Question: 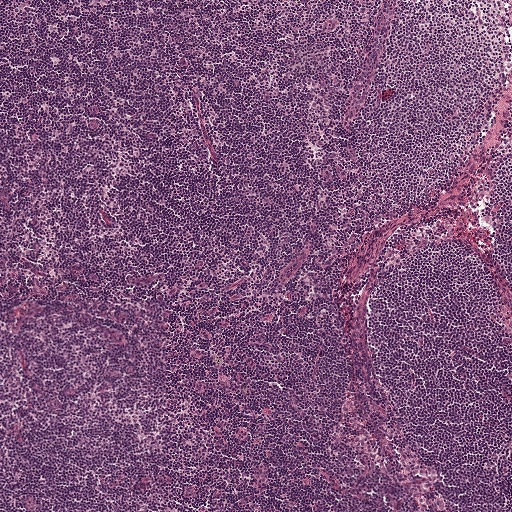
Which magnification is this H&E lymph node field most likely shown at?

Choices:
 (A) about 10×
 (B) about 5×
 (C) about 40×
 (D) about 20×
 (E) about 2.5×

Answer: (B) about 5×
This is a crop of a whole-slide image: an H&E-stained breast-cancer sentinel lymph node section at roughly 5× magnification (the crop spans about 1 mm).